Question: 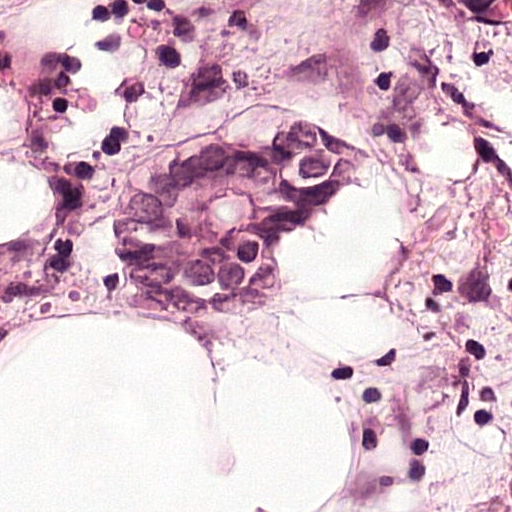
At roughly what magnification is this field shown?

Choices:
 (A) about 20×
 (B) about 2.5×
 (C) about 5×
 (D) about 10×
 (E) about 40×

Answer: (E) about 40×
This is a crop of a whole-slide image: an H&E-stained breast-cancer sentinel lymph node section at roughly 40× magnification (the crop spans about 0.12 mm).
Outlines of two tumour regions, largest first (closed clockwise paths, crop pixels): region 1: (254, 101), (362, 134), (379, 160), (377, 193), (336, 215), (325, 238), (314, 241), (299, 315), (254, 337), (177, 323), (110, 282), (117, 215), (132, 189), (169, 141); region 2: (455, 0), (511, 0), (511, 35), (503, 35), (503, 32), (495, 32), (491, 25), (484, 25), (469, 14), (469, 10), (465, 6), (458, 6), (458, 2).
Tumour covers about 15% of the frame.